Question: 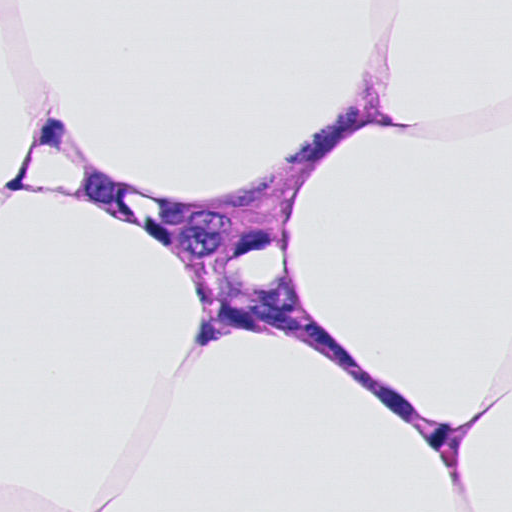
Which magnification is this H&E lymph node field most likely shown at?

Choices:
 (A) about 2.5×
 (B) about 5×
 (C) about 20×
 (D) about 10×
 (E) about 40×

Answer: (E) about 40×
Lymph node section stained with H&E, from a whole-slide image of a breast-cancer sentinel node. Magnification about 40×, about 0.12 mm across the frame.
Tumour region outline (a closed clockwise path, crop pixels): (248, 193), (272, 241), (187, 269), (140, 225), (182, 201).
Under 5% of this field is tumour.